Question: 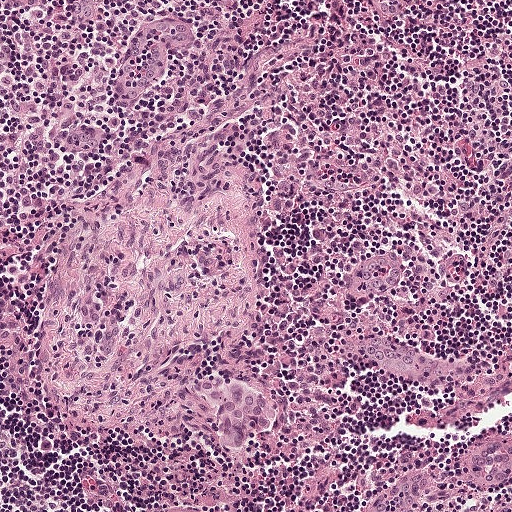
A 0.5-mm field of an H&E-stained sentinel lymph node from a breast-cancer patient (whole-slide image), shown at about 10×.
About how much of this crop is taken up by metastatic carcinoma?

Choices:
 (A) none: no tumour is outlined
 (B) about 10% to 20%
 (C) about 50% or more
 (D) about 25% to 45%
 (E) about 5% or less

Answer: (E) about 5% or less
Under 5% of the field is tumour.
Metastatic tumour outline, simplified to 14 points and listed clockwise in crop pixels (x, y): (218, 370), (240, 376), (247, 383), (279, 399), (277, 430), (270, 436), (257, 436), (233, 455), (223, 454), (213, 438), (210, 412), (190, 400), (189, 380), (202, 371).